Image:
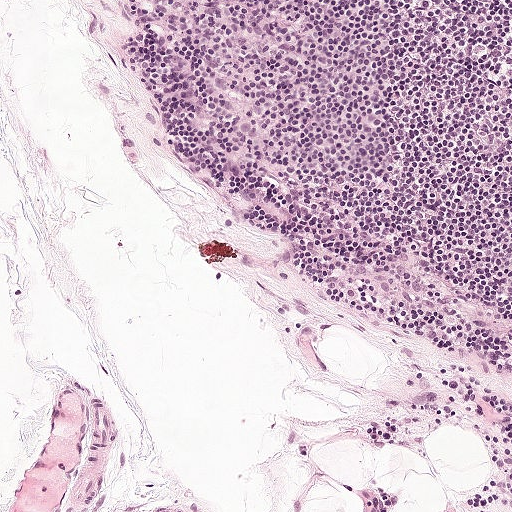
This is a crop of a whole-slide image: an H&E-stained breast-cancer sentinel lymph node section at roughly 10× magnification (the crop spans about 0.5 mm).
Question:
Is there metastatic carcinoma in this field?
Answer:
No, this field holds no outlined metastasis.